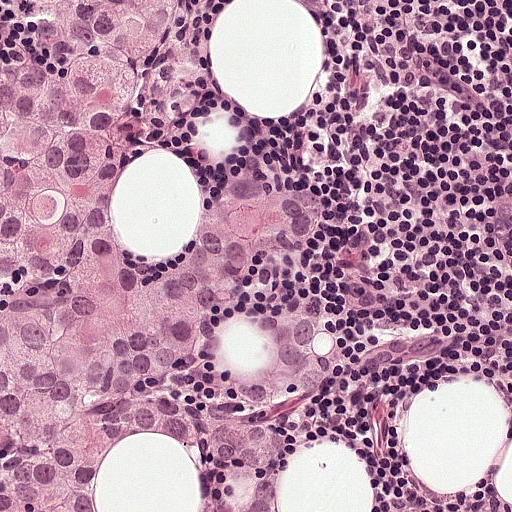
Lymph node section stained with H&E, from a whole-slide image of a breast-cancer sentinel node. Magnification about 20×, about 0.25 mm across the frame.
Metastatic tumour is annotated in this field.
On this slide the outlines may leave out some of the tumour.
Outlines of two tumour regions, largest first (closed clockwise paths, crop pixels): region 1: (0, 0), (170, 0), (142, 92), (156, 146), (202, 194), (264, 168), (326, 206), (310, 250), (254, 255), (240, 296), (326, 320), (327, 386), (256, 408), (175, 383), (269, 422), (278, 511), (212, 511), (194, 455), (150, 432), (108, 449), (94, 506), (0, 511); region 2: (290, 0), (327, 0), (325, 27), (308, 9).
About 45% of the image area is annotated as tumour.